Question: 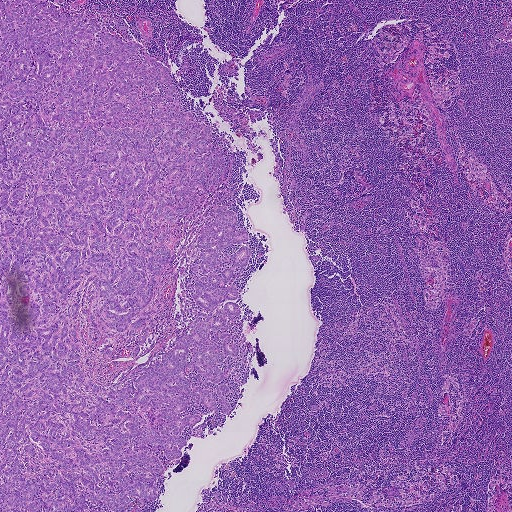
Lymph node section stained with H&E, from a whole-slide image of a breast-cancer sentinel node. Magnification about 2.5×, about 1.9 mm across the frame.
What fraction of the image area is metastatic tumour?

Choices:
 (A) about 10% to 20%
 (B) about 5% or less
 (C) about 50% or more
 (D) about 25% to 45%
 (E) none: no tumour is outlined

Answer: (D) about 25% to 45%
About 40% of the field is tumour.
Metastatic tumour outline, simplified to 23 points and listed clockwise in crop pixels (x, y): (0, 0), (125, 20), (104, 22), (162, 56), (184, 112), (235, 154), (227, 186), (241, 186), (218, 204), (237, 201), (252, 254), (233, 283), (230, 333), (247, 339), (230, 411), (193, 401), (181, 415), (211, 435), (178, 459), (152, 453), (164, 471), (141, 511), (0, 511).